Question: 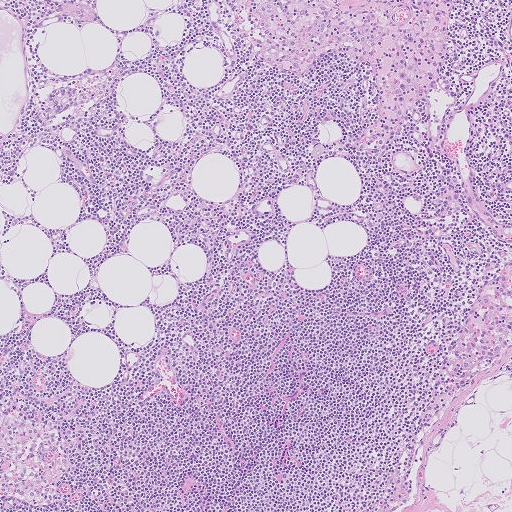
Which magnification is this H&E lymph node field most likely shown at?

Choices:
 (A) about 40×
 (B) about 10×
 (C) about 20×
 (D) about 2.5×
 (E) about 5×

Answer: (E) about 5×
This is a crop of a whole-slide image: an H&E-stained breast-cancer sentinel lymph node section at roughly 5× magnification (the crop spans about 1.0 mm).